Question: 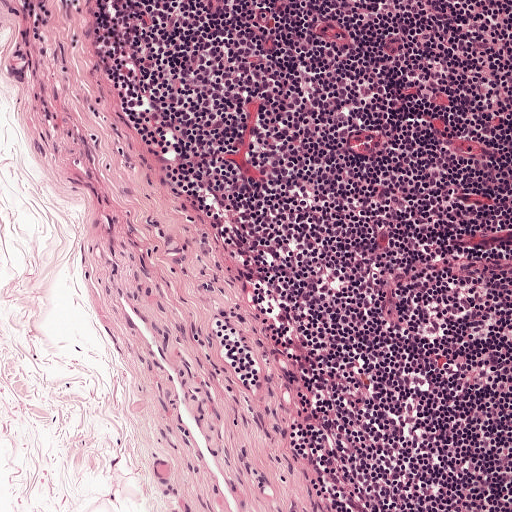
At roughly what magnification is this field shown?

Choices:
 (A) about 5×
 (B) about 10×
 (C) about 20×
 (D) about 40×
 (E) about 2.5×

Answer: (B) about 10×
This is a crop of a whole-slide image: an H&E-stained breast-cancer sentinel lymph node section at roughly 10× magnification (the crop spans about 0.5 mm).